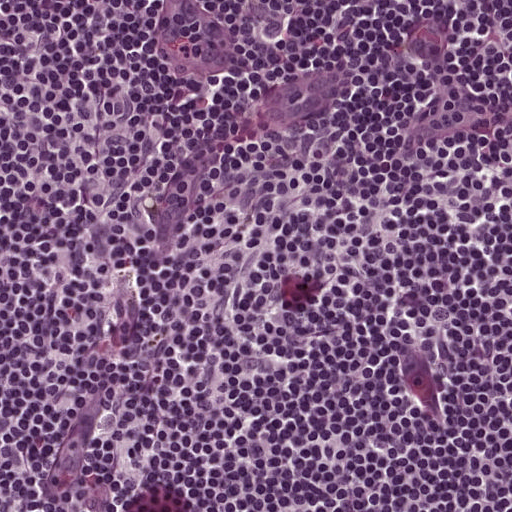
This is a crop of a whole-slide image: an H&E-stained breast-cancer sentinel lymph node section at roughly 20× magnification (the crop spans about 0.25 mm).